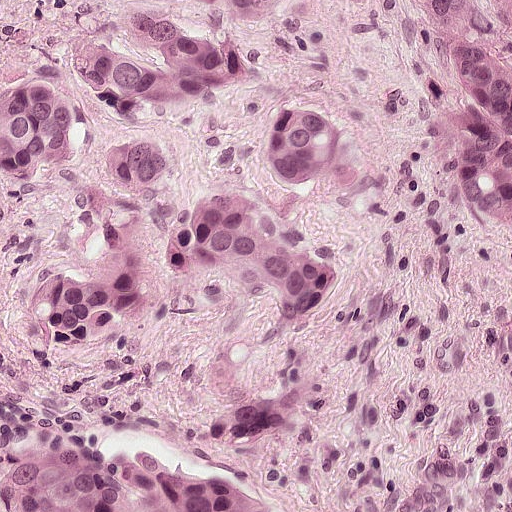
This is a crop of a whole-slide image: an H&E-stained breast-cancer sentinel lymph node section at roughly 20× magnification (the crop spans about 0.25 mm).
Question: Is there metastatic carcinoma in this field?
Answer: Yes.
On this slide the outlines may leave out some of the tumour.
Outlines of seven tumour regions, largest first (closed clockwise paths, crop pixels): region 1: (144, 0), (268, 0), (252, 32), (232, 30), (217, 36), (248, 70), (241, 96), (213, 115), (187, 122), (160, 122), (110, 104), (102, 112), (90, 166), (72, 184), (50, 189), (2, 185), (0, 92), (25, 80), (80, 78), (86, 52), (137, 24); region 2: (142, 134), (167, 154), (190, 192), (206, 196), (254, 194), (294, 214), (345, 268), (345, 300), (317, 315), (292, 316), (272, 308), (253, 282), (233, 292), (184, 292), (141, 204), (103, 181), (110, 142); region 3: (72, 422), (115, 428), (206, 464), (268, 511), (0, 511), (0, 445), (37, 438); region 4: (493, 0), (511, 43), (511, 227), (476, 224), (458, 148), (458, 92), (450, 64), (436, 40), (398, 2); region 5: (54, 271), (108, 279), (132, 273), (141, 278), (146, 288), (146, 302), (112, 354), (94, 364), (70, 363), (43, 348), (32, 334), (34, 306); region 6: (276, 106), (317, 106), (340, 115), (344, 131), (342, 134), (340, 176), (312, 185), (290, 187), (270, 177), (263, 161), (263, 143), (266, 118); region 7: (275, 396), (290, 398), (291, 419), (288, 431), (262, 442), (242, 455), (231, 455), (219, 452), (202, 440), (214, 413), (234, 402).
The annotated tumour makes up about 35% of the crop.